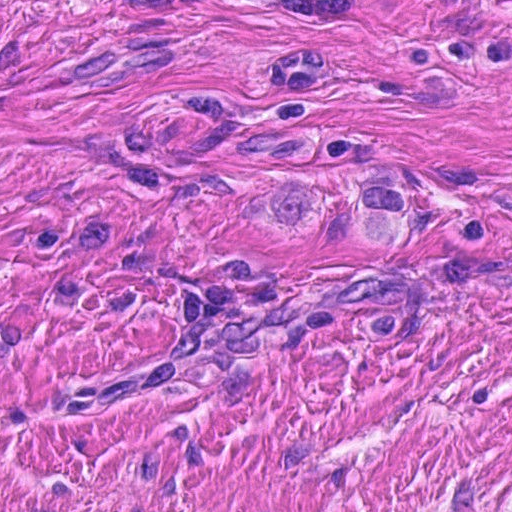
Lymph node section stained with H&E, from a whole-slide image of a breast-cancer sentinel node. Magnification about 40×, about 0.12 mm across the frame.
Metastatic tumour is annotated in this field.
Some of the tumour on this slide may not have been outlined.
Boundaries of three metastatic tumour regions, simplified and listed clockwise, largest first: region 1: (365, 160), (430, 173), (484, 203), (423, 262), (358, 257), (243, 215), (236, 195), (241, 186); region 2: (276, 481), (302, 511), (196, 511), (221, 495); region 3: (511, 478), (511, 511), (494, 511).
The annotated tumour makes up about 5% of the crop.